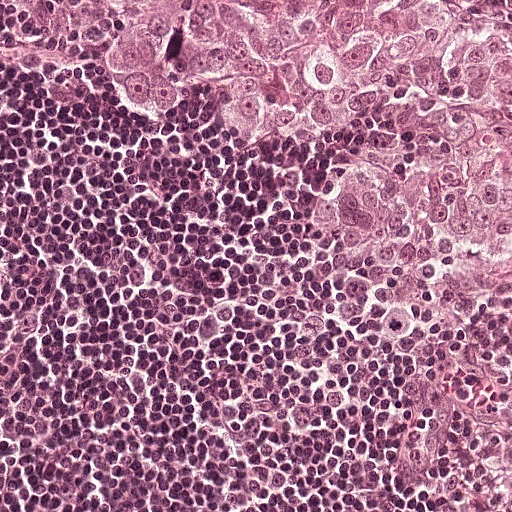
A 0.25-mm field of an H&E-stained sentinel lymph node from a breast-cancer patient (whole-slide image), shown at about 20×.
Tumour region outline (a closed clockwise path, crop pixels): (0, 0), (511, 0), (511, 511), (340, 511), (382, 475), (400, 438), (404, 384), (387, 340), (250, 160), (90, 108), (4, 44).
About 50% of the image area is annotated as tumour.